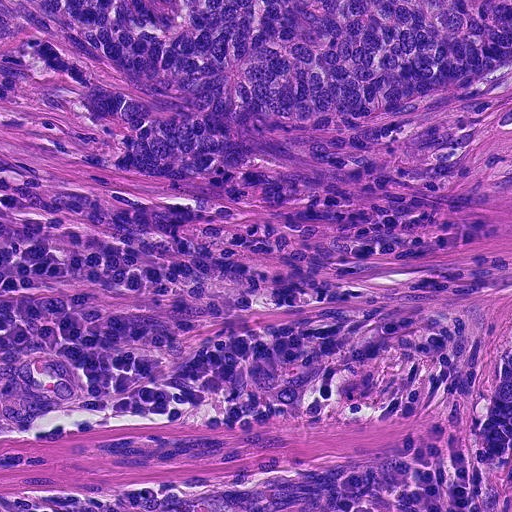
A 0.23-mm field of an H&E-stained sentinel lymph node from a breast-cancer patient (whole-slide image), shown at about 20×.
Outlines of two tumour regions, largest first (closed clockwise paths, crop pixels): region 1: (0, 0), (511, 0), (511, 89), (364, 141), (371, 212), (342, 279), (382, 339), (322, 383), (251, 402), (0, 421); region 2: (511, 347), (511, 443), (508, 450), (480, 462), (478, 438), (484, 406), (508, 349).
About 65% of this field is tumour.